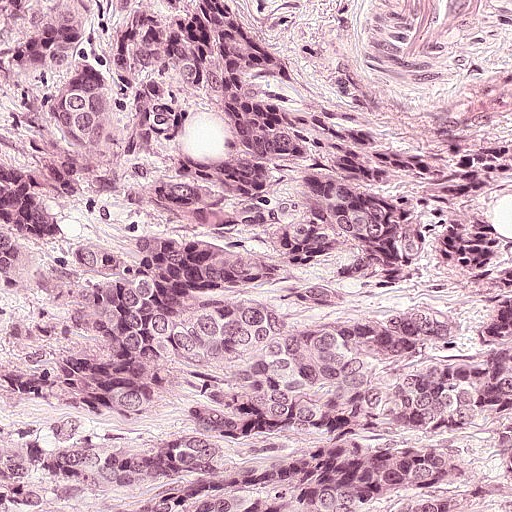
H&E-stained section of a sentinel lymph node (breast cancer), from a whole-slide image, viewed at about 20×: the field is about 0.25 mm across.